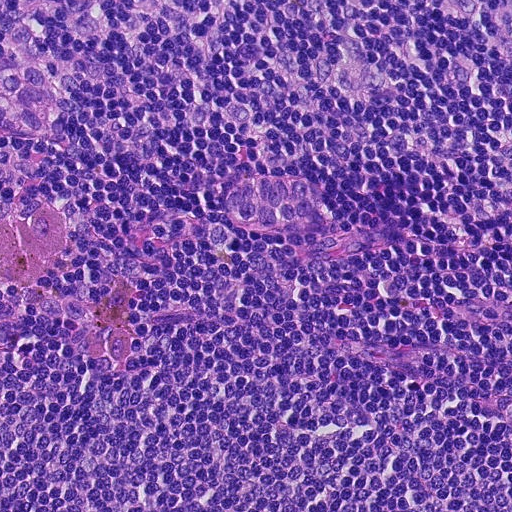
Lymph node section stained with H&E, from a whole-slide image of a breast-cancer sentinel node. Magnification about 20×, about 0.23 mm across the frame.
Tumour region outline (a closed clockwise path, crop pixels): (40, 210), (77, 216), (68, 252), (42, 280), (31, 286), (50, 294), (88, 300), (110, 291), (126, 270), (138, 288), (127, 373), (94, 372), (78, 352), (66, 328), (13, 303), (0, 302), (0, 231).
Tumour covers about 5% of the frame.